H&E-stained section of a sentinel lymph node (breast cancer), from a whole-slide image, viewed at about 10×: the field is about 0.46 mm across.
Question: 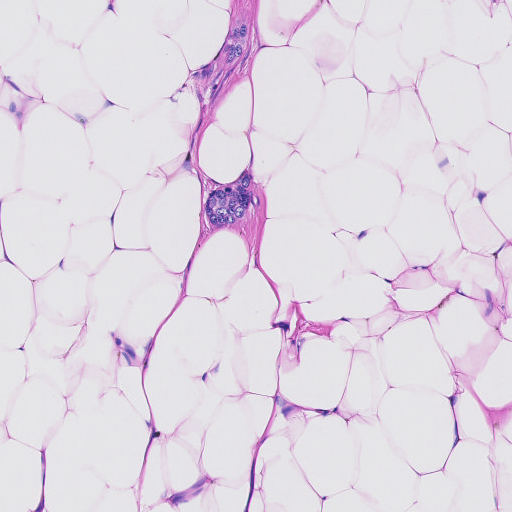
About how much of this crop is taken up by metastatic carcinoma?

Choices:
 (A) about 25% to 45%
 (B) about 5% or less
 (C) about 10% to 20%
 (D) about 50% or more
 (E) none: no tumour is outlined

Answer: (B) about 5% or less
Under 5% of the field is tumour.
Outlines of two tumour regions, largest first (closed clockwise paths, crop pixels): region 1: (245, 168), (254, 168), (260, 186), (255, 212), (233, 228), (208, 228), (200, 216), (203, 192), (215, 183), (231, 182); region 2: (246, 15), (250, 26), (248, 50), (235, 63), (220, 66), (219, 53), (232, 21).